H&E-stained section of a sentinel lymph node (breast cancer), from a whole-slide image, viewed at about 20×: the field is about 0.25 mm across.
Image:
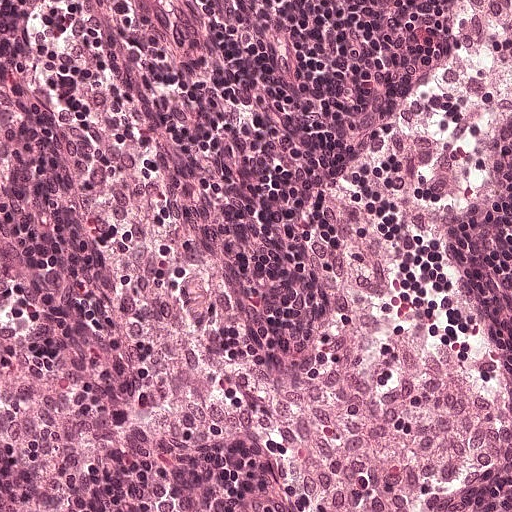
Question:
Is there metastatic carcinoma in this field?
Answer:
No: no metastatic tumour is outlined anywhere in this field.